A 0.25-mm field of an H&E-stained sentinel lymph node from a breast-cancer patient (whole-slide image), shown at about 20×.
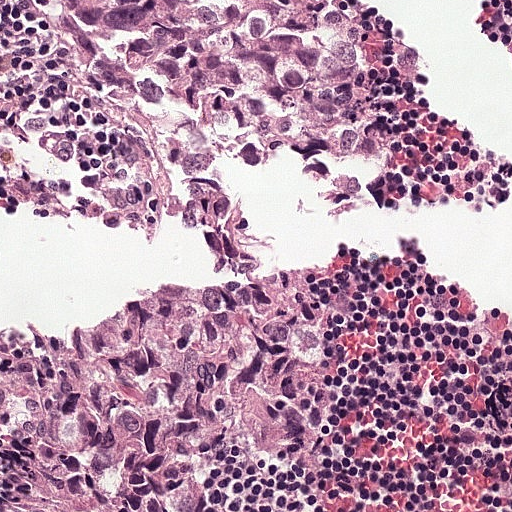
Two metastatic tumour regions, each outlined as a closed clockwise path in crop pixels (x, y), largest first: region 1: (0, 0), (372, 0), (430, 78), (438, 135), (430, 160), (388, 189), (293, 194), (0, 102); region 2: (316, 282), (330, 315), (305, 414), (314, 453), (302, 472), (221, 462), (190, 502), (154, 511), (68, 511), (42, 459), (0, 422), (0, 350), (106, 332), (151, 296), (224, 300).
About 45% of this field is tumour.